A 0.5-mm field of an H&E-stained sentinel lymph node from a breast-cancer patient (whole-slide image), shown at about 10×.
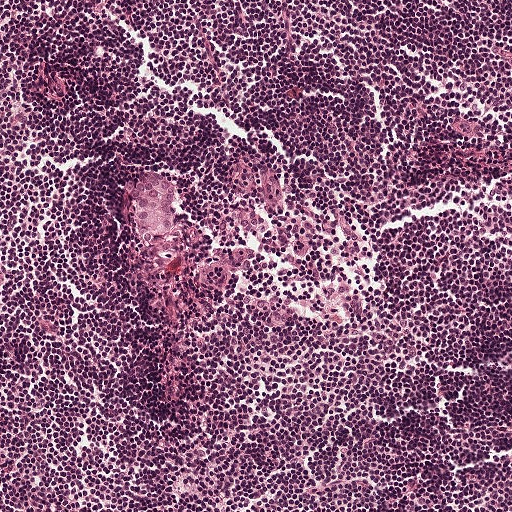
Question: Is any metastatic breast cancer visible in this crop?
Answer: Yes.
Tumour region outline (a closed clockwise path, crop pixels): (142, 170), (178, 179), (179, 194), (184, 203), (184, 220), (182, 228), (151, 247), (136, 242), (133, 210), (121, 191), (122, 177).
Under 5% of the image area is annotated as tumour.